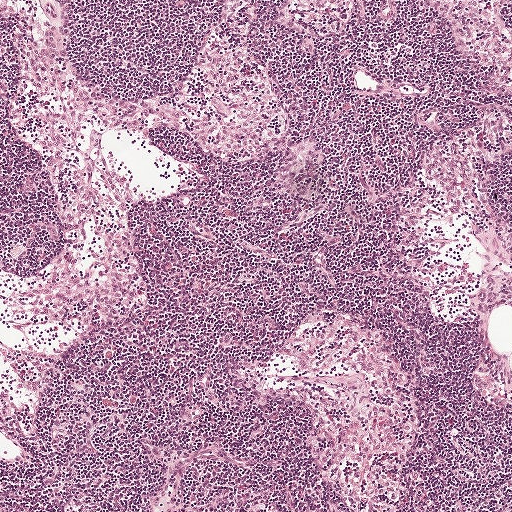
Lymph node section stained with H&E, from a whole-slide image of a breast-cancer sentinel node. Magnification about 5×, about 1 mm across the frame.